Question: 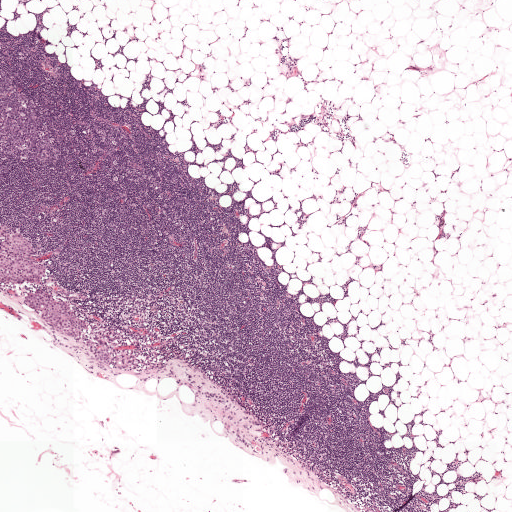
This is a crop of a whole-slide image: an H&E-stained breast-cancer sentinel lymph node section at roughly 2.5× magnification (the crop spans about 2.0 mm).
Roughly what share of this field is metastatic tumour?

Choices:
 (A) about 50% or more
 (B) none: no tumour is outlined
 (C) about 5% or less
 (D) about 25% to 45%
 (E) about 10% to 20%

Answer: (C) about 5% or less
Under 5% of the field is tumour.
Three metastatic tumour regions, each outlined as a closed clockwise path in crop pixels (x, y), largest first: region 1: (0, 220), (12, 223), (31, 242), (45, 270), (42, 282), (37, 286), (30, 287), (0, 283), (0, 248), (3, 241), (2, 238), (0, 238); region 2: (42, 289), (55, 294), (72, 305), (87, 319), (89, 325), (87, 331), (77, 338), (70, 338), (47, 326), (24, 303), (24, 297), (28, 293); region 3: (99, 348), (111, 349), (113, 355), (113, 362), (108, 367), (102, 367), (96, 365), (94, 359), (95, 352).
Question: 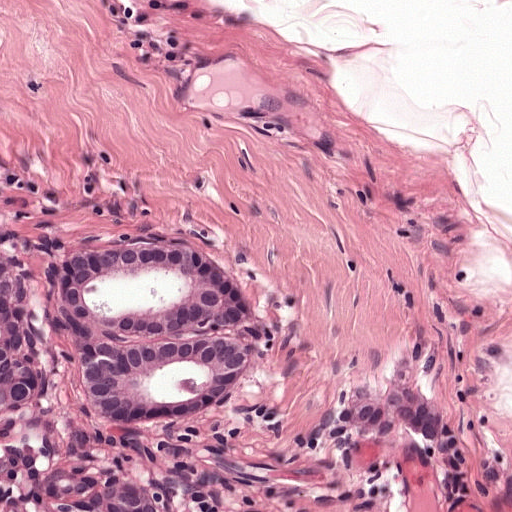
A 0.25-mm field of an H&E-stained sentinel lymph node from a breast-cancer patient (whole-slide image), shown at about 20×.
Roughly what share of this field is metastatic tumour?

Choices:
 (A) about 5% or less
 (B) none: no tumour is outlined
 (C) about 25% to 45%
 (D) about 50% or more
 (E) about 10% to 20%

Answer: (E) about 10% to 20%
About 20% of the field is tumour.
Boundaries of four metastatic tumour regions, simplified and listed clockwise, largest first: region 1: (170, 234), (230, 260), (259, 290), (277, 328), (266, 369), (240, 404), (200, 420), (112, 429), (94, 424), (70, 390), (46, 264), (84, 246); region 2: (0, 254), (20, 264), (42, 322), (49, 352), (48, 382), (23, 403), (0, 416); region 3: (410, 384), (429, 394), (443, 440), (429, 443), (406, 431), (370, 438), (334, 421), (340, 407), (372, 400), (390, 387); region 4: (56, 467), (101, 480), (95, 490), (98, 488), (113, 486), (137, 490), (156, 507), (157, 511), (93, 511), (86, 496), (92, 492), (64, 500), (45, 495), (41, 478).
Question: 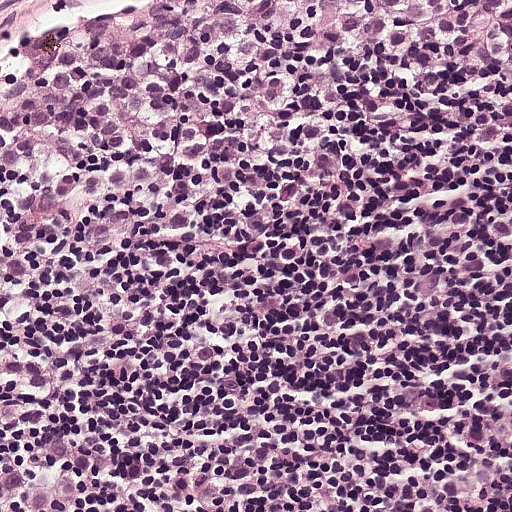
A 0.25-mm field of an H&E-stained sentinel lymph node from a breast-cancer patient (whole-slide image), shown at about 20×.
Roughly what share of this field is metastatic tumour?

Choices:
 (A) about 10% to 20%
 (B) about 5% or less
 (C) about 25% to 45%
 (D) none: no tumour is outlined
 (E) about 50% or more

Answer: (C) about 25% to 45%
About 30% of the field is tumour.
Metastatic tumour outline, simplified to 8 points and listed clockwise in crop pixels (x, y): (0, 0), (511, 0), (511, 88), (371, 98), (241, 132), (102, 202), (36, 275), (0, 297).
Question: 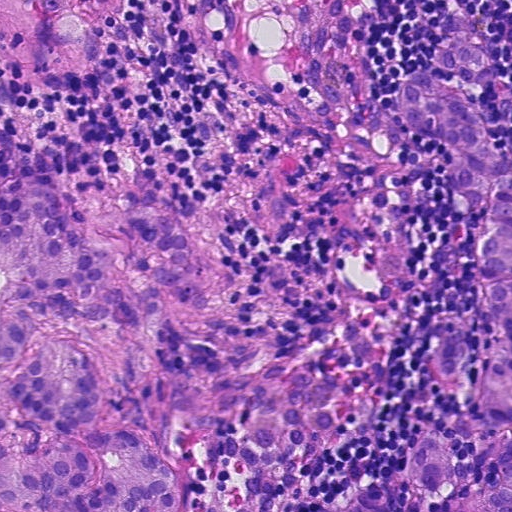
Lymph node section stained with H&E, from a whole-slide image of a breast-cancer sentinel node. Magnification about 20×, about 0.23 mm across the frame.
Roughly what share of this field is metastatic tumour?

Choices:
 (A) about 5% or less
 (B) about 25% to 45%
 (C) about 50% or more
 (D) none: no tumour is outlined
 (E) about 10% to 20%

Answer: (B) about 25% to 45%
About 40% of the field is tumour.
Three metastatic tumour regions, each outlined as a closed clockwise path in crop pixels (x, y), largest first: region 1: (16, 176), (54, 185), (84, 215), (165, 202), (230, 262), (238, 301), (210, 330), (170, 335), (160, 314), (152, 344), (172, 382), (291, 356), (377, 398), (368, 424), (292, 452), (250, 450), (218, 425), (198, 434), (172, 423), (167, 456), (188, 490), (182, 511), (0, 511), (0, 186); region 2: (450, 30), (489, 42), (498, 62), (470, 92), (488, 136), (511, 150), (511, 511), (429, 511), (452, 494), (427, 494), (407, 468), (478, 376), (478, 340), (472, 366), (442, 382), (427, 366), (437, 336), (484, 324), (478, 244), (442, 148), (407, 128), (396, 90); region 3: (376, 482), (387, 482), (399, 501), (399, 511), (313, 511), (316, 501), (340, 505), (356, 501), (366, 486).